Question: 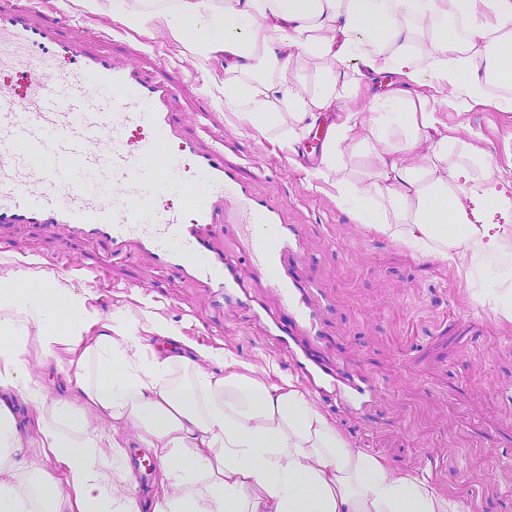
At roughly what magnification is this field shown?

Choices:
 (A) about 10×
 (B) about 2.5×
 (C) about 5×
 (D) about 40×
 (E) about 20×

Answer: (A) about 10×
Lymph node section stained with H&E, from a whole-slide image of a breast-cancer sentinel node. Magnification about 10×, about 0.46 mm across the frame.